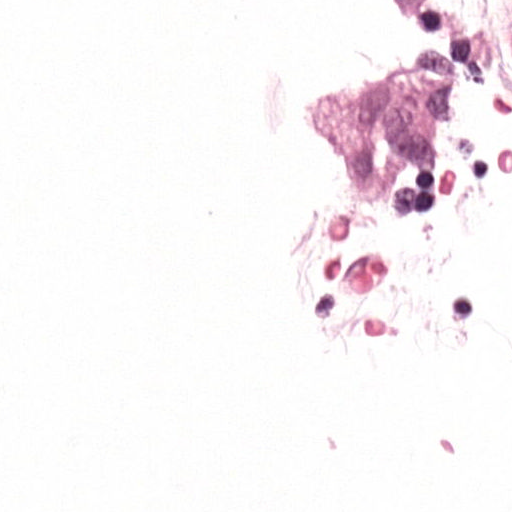
This is a crop of a whole-slide image: an H&E-stained breast-cancer sentinel lymph node section at roughly 40× magnification (the crop spans about 0.12 mm).
Tumour region outline (a closed clockwise path, crop pixels): (356, 0), (459, 3), (477, 99), (432, 188), (336, 197), (285, 114), (324, 25).
About 10% of the image area is annotated as tumour.